Question: 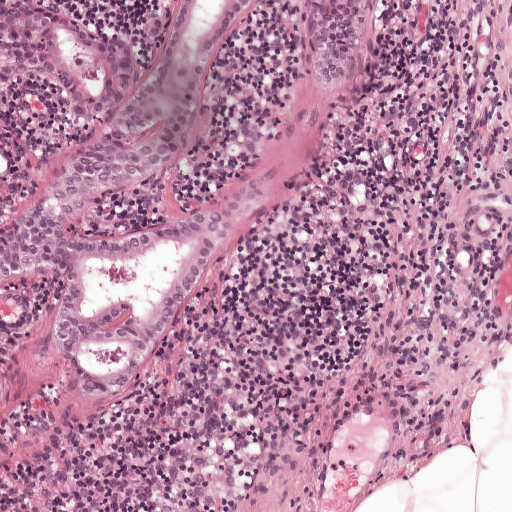
A 0.5-mm field of an H&E-stained sentinel lymph node from a breast-cancer patient (whole-slide image), shown at about 10×.
Estimate the proportion of this field that is metastatic tumour.

Choices:
 (A) none: no tumour is outlined
 (B) about 50% or more
 (C) about 10% to 20%
 (D) about 5% or less
 (E) about 25% to 45%

Answer: (E) about 25% to 45%
About 45% of the field is tumour.
The outlined metastatic tumour's edge, as a closed clockwise path of 10 points: (0, 0), (406, 0), (366, 154), (267, 226), (162, 380), (47, 422), (0, 478), (0, 159), (44, 146), (43, 86).